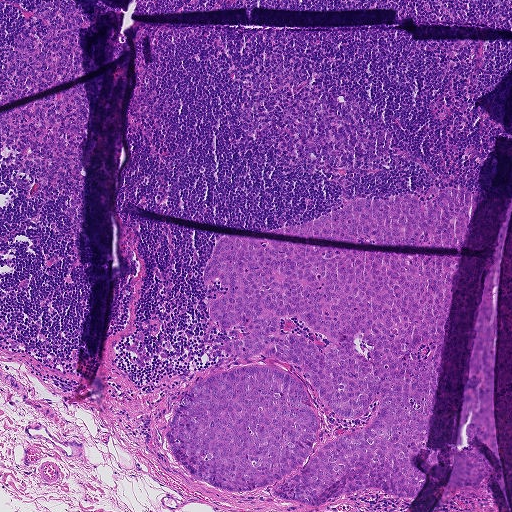
H&E-stained section of a sentinel lymph node (breast cancer), from a whole-slide image, viewed at about 5×: the field is about 0.93 mm across.
Boundaries of two metastatic tumour regions, simplified and listed clockwise, largest first: region 1: (218, 240), (457, 258), (424, 442), (410, 460), (423, 476), (412, 496), (271, 494), (309, 456), (237, 492), (184, 470), (169, 425), (203, 379), (283, 370), (318, 415), (313, 446), (368, 425), (378, 402), (339, 417), (299, 366), (222, 347), (247, 328), (210, 316), (230, 288), (203, 279); region 2: (446, 188), (476, 192), (460, 247), (304, 237), (272, 231), (314, 219), (360, 198), (376, 200), (404, 194), (428, 201).
About 25% of the image area is annotated as tumour.